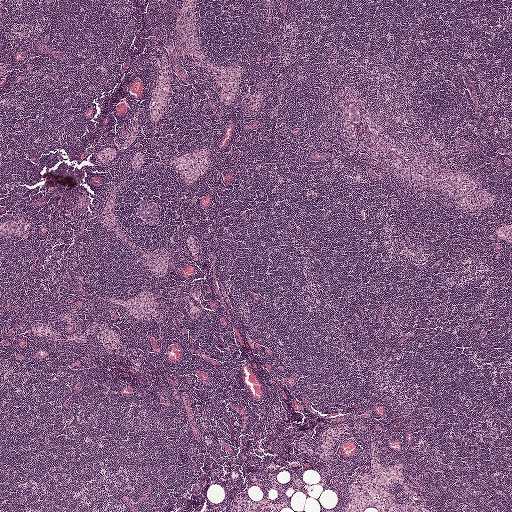
Lymph node section stained with H&E, from a whole-slide image of a breast-cancer sentinel node. Magnification about 2.5×, about 2.0 mm across the frame.
Metastatic tumour is annotated in this field.
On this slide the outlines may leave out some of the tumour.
Tumour region outline (a closed clockwise path, crop pixels): (349, 104), (353, 104), (358, 108), (359, 115), (357, 121), (350, 120), (346, 115), (346, 109).
The annotated tumour makes up under 5% of the crop.